Image:
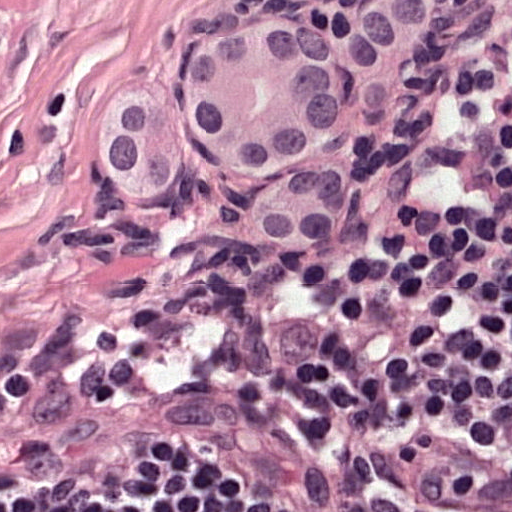
A 0.12-mm field of an H&E-stained sentinel lymph node from a breast-cancer patient (whole-slide image), shown at about 40×.
Question:
Which parts of this field are metastatic tumour? Answer with the outline of each region, in pixels.
Answer:
Metastatic tumour outline, simplified to 14 points and listed clockwise in crop pixels (x, y): (321, 0), (456, 0), (390, 114), (343, 154), (363, 194), (336, 248), (301, 255), (256, 241), (223, 181), (192, 203), (137, 214), (89, 172), (101, 91), (161, 42).
The annotated tumour makes up about 20% of the crop.